A 1.9-mm field of an H&E-stained sentinel lymph node from a breast-cancer patient (whole-slide image), shown at about 2.5×.
Question: 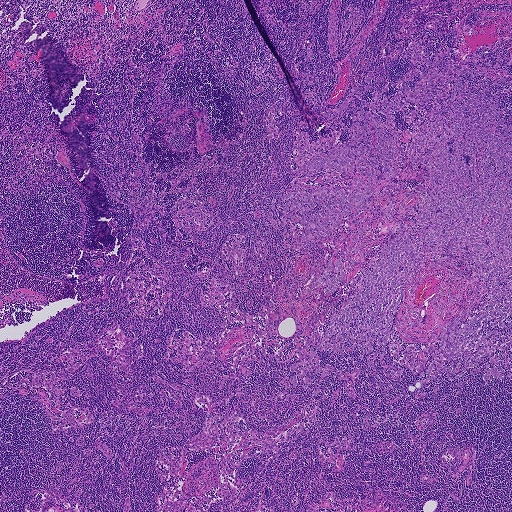
About how much of this crop is taken up by metastatic carcinoma?

Choices:
 (A) about 5% or less
 (B) about 25% to 45%
 (C) about 50% or more
 (D) about 10% to 20%
 (E) none: no tumour is outlined

Answer: (D) about 10% to 20%
One metastatic tumour region; its boundary, reduced to 37 corners and listed clockwise: (434, 53), (438, 72), (498, 54), (499, 67), (487, 71), (511, 73), (488, 87), (511, 115), (511, 376), (483, 384), (484, 355), (457, 395), (454, 373), (415, 385), (399, 360), (418, 343), (397, 334), (384, 355), (383, 333), (317, 350), (330, 372), (288, 388), (290, 366), (379, 245), (308, 293), (334, 245), (294, 248), (280, 198), (348, 191), (336, 170), (296, 172), (357, 111), (386, 120), (354, 97), (328, 118), (351, 87), (413, 88).
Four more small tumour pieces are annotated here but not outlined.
About 20% of the field is tumour.